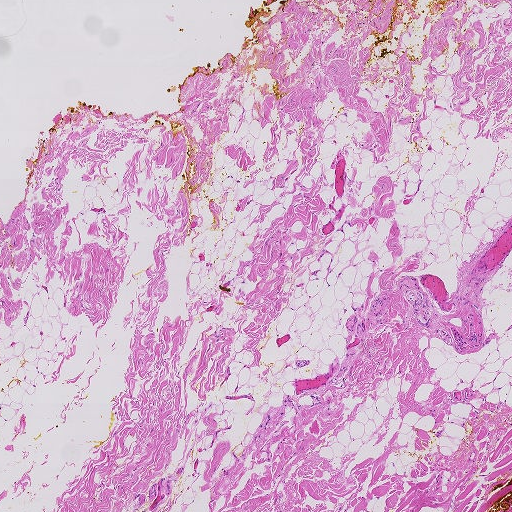
H&E-stained section of a sentinel lymph node (breast cancer), from a whole-slide image, viewed at about 2.5×: the field is about 1.9 mm across.
Question: Is there metastatic carcinoma in this field?
Answer: No. No metastatic tumour is outlined in this field.